A 0.12-mm field of an H&E-stained sentinel lymph node from a breast-cancer patient (whole-slide image), shown at about 40×.
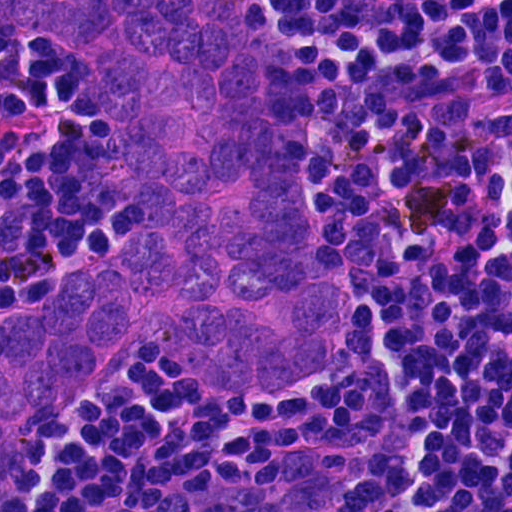
Metastatic tumour outline, simplified to 22 points and listed clockwise in crop pixels (x, y): (0, 0), (218, 0), (247, 27), (303, 148), (303, 197), (328, 232), (349, 316), (336, 354), (301, 379), (219, 385), (175, 373), (136, 342), (43, 423), (24, 462), (32, 511), (0, 511), (0, 318), (126, 243), (134, 200), (96, 76), (63, 43), (0, 26).
The annotated tumour makes up about 35% of the crop.